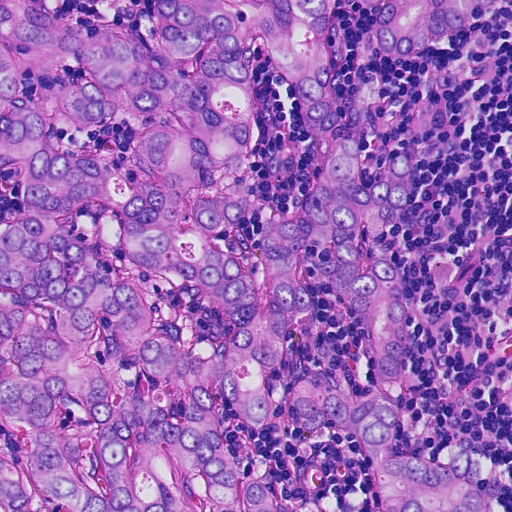
H&E-stained section of a sentinel lymph node (breast cancer), from a whole-slide image, viewed at about 20×: the field is about 0.23 mm across.
Question: Which parts of this field are metastatic tumour?
Answer: The outlined metastatic tumour's edge, as a closed clockwise path of 18 points: (0, 0), (481, 0), (476, 30), (406, 61), (374, 54), (386, 88), (362, 159), (366, 184), (407, 142), (416, 159), (400, 233), (412, 309), (400, 452), (439, 456), (470, 438), (502, 460), (510, 511), (0, 511).
The annotated tumour makes up about 80% of the crop.